H&E-stained section of a sentinel lymph node (breast cancer), from a whole-slide image, viewed at about 40×: the field is about 0.12 mm across.
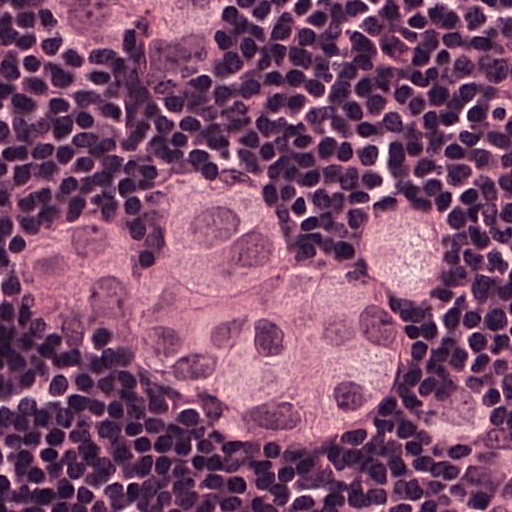
Question: Where is the metastatic tumour in this field? Give each region's outline as (x, y) pixel points.
Answer: Outlines of three tumour regions, largest first (closed clockwise paths, crop pixels): region 1: (181, 144), (269, 169), (309, 231), (335, 231), (359, 187), (397, 184), (459, 209), (465, 225), (456, 300), (409, 337), (388, 409), (347, 437), (272, 443), (209, 428), (13, 347), (0, 331), (22, 225), (122, 147); region 2: (212, 0), (212, 25), (182, 47), (169, 75), (154, 84), (110, 84), (79, 60), (54, 28), (23, 19), (1, 3); region 3: (444, 366), (481, 369), (485, 375), (485, 403), (469, 422), (456, 428), (453, 441), (472, 434), (475, 428), (511, 425), (511, 511), (443, 511), (425, 491), (422, 469), (416, 466), (419, 391).
The annotated tumour makes up about 45% of the crop.